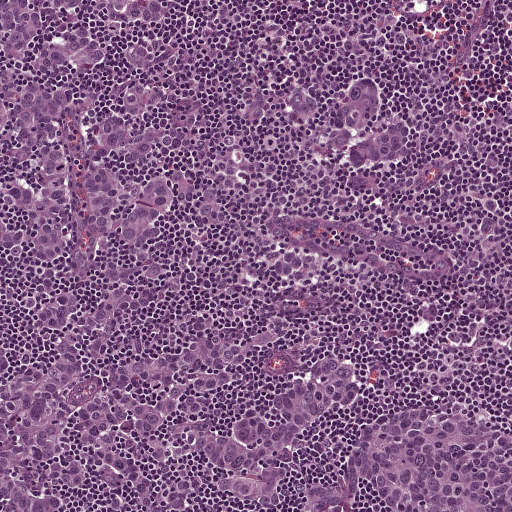
Lymph node section stained with H&E, from a whole-slide image of a breast-cancer sentinel node. Magnification about 10×, about 0.5 mm across the frame.
One metastatic tumour region; its boundary, reduced to 24 corners and listed clockwise: (0, 0), (163, 0), (167, 26), (134, 45), (186, 100), (338, 73), (392, 92), (418, 145), (385, 165), (252, 126), (173, 132), (171, 170), (308, 267), (192, 259), (155, 335), (288, 319), (303, 327), (234, 398), (336, 352), (363, 370), (356, 422), (511, 424), (511, 511), (0, 511).
Tumour covers about 60% of the frame.